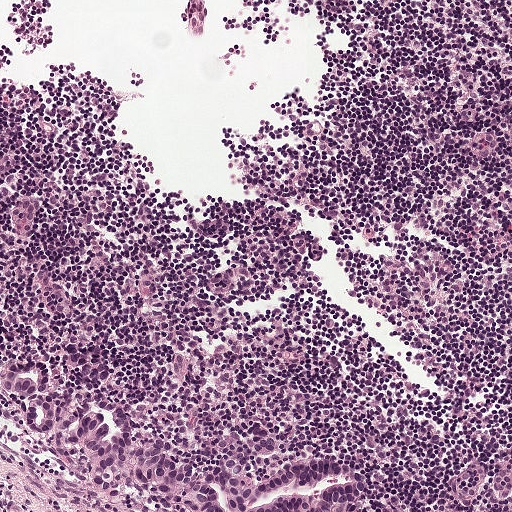
This is a crop of a whole-slide image: an H&E-stained breast-cancer sentinel lymph node section at roughly 10× magnification (the crop spans about 0.5 mm).
Tumour region outline (a closed clockwise path, crop pixels): (42, 361), (42, 387), (58, 402), (118, 400), (131, 434), (152, 436), (179, 460), (234, 459), (247, 470), (330, 452), (368, 466), (369, 492), (328, 511), (186, 511), (150, 488), (107, 496), (90, 480), (90, 453), (78, 441), (18, 422), (16, 398), (0, 386), (2, 362).
Tumour covers about 10% of the frame.